Image:
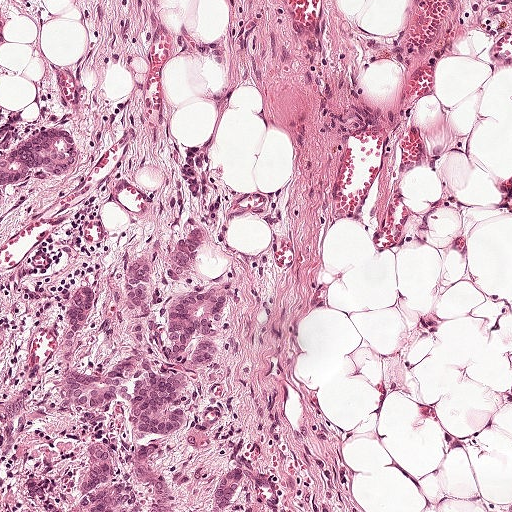
H&E-stained section of a sentinel lymph node (breast cancer), from a whole-slide image, viewed at about 10×: the field is about 0.5 mm across.
Question:
Does this lymph node field contain metastatic tumour?
Answer:
Yes.
Five metastatic tumour regions, each outlined as a closed clockwise path in crop pixels (x, y), largest first: region 1: (198, 229), (205, 234), (186, 277), (192, 288), (220, 290), (227, 304), (215, 361), (194, 377), (194, 402), (163, 452), (175, 511), (144, 511), (144, 494), (133, 483), (131, 438), (120, 408), (104, 424), (85, 425), (60, 392), (62, 318), (72, 294), (89, 288), (94, 300), (73, 361), (77, 369), (97, 377), (128, 351), (127, 267), (142, 262), (150, 274), (153, 304), (146, 351), (154, 356), (170, 312), (158, 273), (164, 236); region 2: (112, 432), (118, 439), (123, 459), (123, 511), (50, 511), (47, 505), (27, 487), (25, 480), (28, 472), (38, 471), (44, 476), (56, 494), (66, 504), (70, 506), (83, 500), (85, 483), (82, 450), (94, 434), (99, 436); region 3: (50, 124), (66, 130), (77, 154), (77, 167), (73, 177), (41, 179), (26, 172), (23, 183), (17, 188), (3, 189), (0, 205), (0, 146), (22, 139); region 4: (36, 353), (36, 359), (39, 366), (39, 374), (32, 415), (20, 440), (8, 455), (0, 468), (0, 429), (4, 422), (8, 403), (11, 394), (24, 378); region 5: (235, 468), (244, 472), (244, 482), (234, 511), (207, 511), (217, 473).
About 10% of this field is tumour.